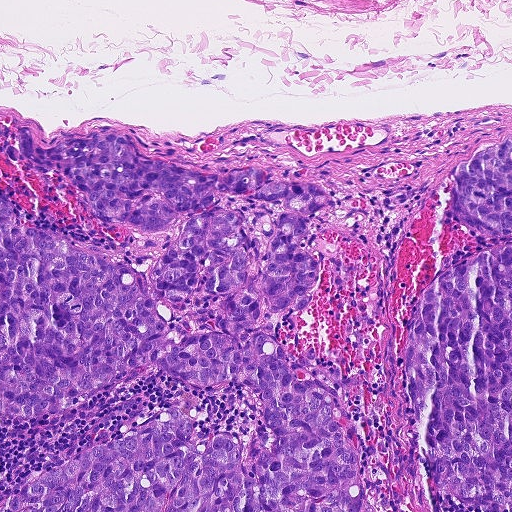
A 0.46-mm field of an H&E-stained sentinel lymph node from a breast-cancer patient (whole-slide image), shown at about 10×.
Three metastatic tumour regions, each outlined as a closed clockwise path in crop pixels (x, y), largest first: region 1: (17, 129), (54, 147), (117, 134), (330, 196), (298, 242), (319, 282), (277, 328), (342, 400), (375, 511), (0, 511), (173, 410), (246, 456), (272, 440), (258, 394), (196, 392), (157, 366), (57, 415), (8, 415), (0, 197), (133, 266), (180, 230), (98, 219), (69, 178), (8, 158); region 2: (509, 242), (511, 507), (476, 511), (447, 492), (426, 454), (424, 426), (432, 390), (414, 428), (402, 361), (426, 287), (471, 256); region 3: (511, 138), (511, 232), (484, 234), (471, 232), (460, 225), (452, 214), (452, 172), (462, 161), (473, 154).
The annotated tumour makes up about 45% of the crop.